Image:
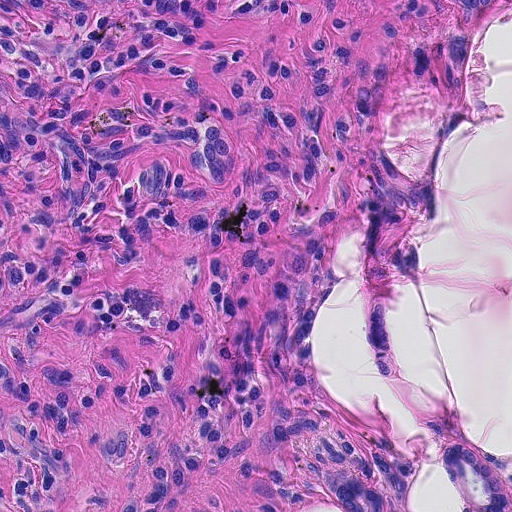
H&E-stained section of a sentinel lymph node (breast cancer), from a whole-slide image, viewed at about 20×: the field is about 0.23 mm across.
Question:
Does this lymph node field contain metastatic tumour?
Answer:
Yes.
Boundaries of three metastatic tumour regions, simplified and listed clockwise, largest first: region 1: (186, 116), (228, 121), (245, 160), (245, 286), (297, 370), (348, 427), (420, 448), (456, 439), (491, 449), (511, 478), (511, 511), (473, 511), (433, 470), (409, 499), (420, 511), (0, 511), (0, 275), (140, 254), (154, 214), (132, 176), (150, 138); region 2: (439, 0), (501, 0), (476, 31), (468, 94), (442, 152), (430, 212), (402, 227), (377, 210), (363, 179), (345, 119), (352, 90), (374, 68), (432, 36), (454, 12); region 3: (0, 112), (20, 112), (37, 123), (32, 144), (0, 168).
About 45% of this field is tumour.